Question: 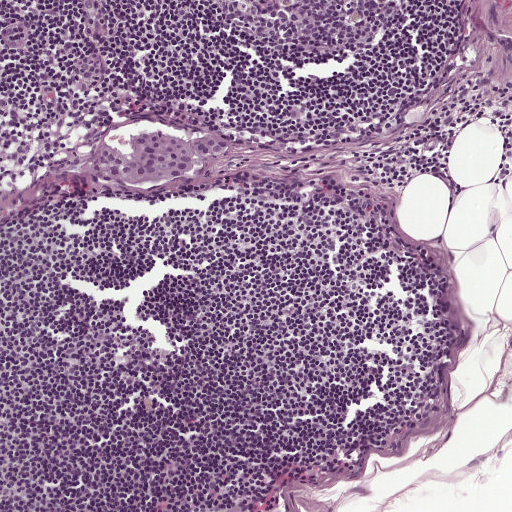
A 0.5-mm field of an H&E-stained sentinel lymph node from a breast-cancer patient (whole-slide image), shown at about 10×.
Roughly what share of this field is metastatic tumour?

Choices:
 (A) about 10% to 20%
 (B) about 5% or less
 (C) about 50% or more
 (D) about 25% to 45%
 (E) none: no tumour is outlined

Answer: (B) about 5% or less
Under 5% of the field is tumour.
The outlined metastatic tumour's edge, as a closed clockwise path of 21 points: (158, 130), (190, 138), (210, 134), (224, 138), (231, 144), (223, 156), (207, 160), (203, 166), (196, 167), (192, 174), (178, 178), (136, 184), (112, 182), (78, 172), (80, 168), (89, 154), (101, 143), (107, 140), (128, 152), (129, 138), (134, 133).